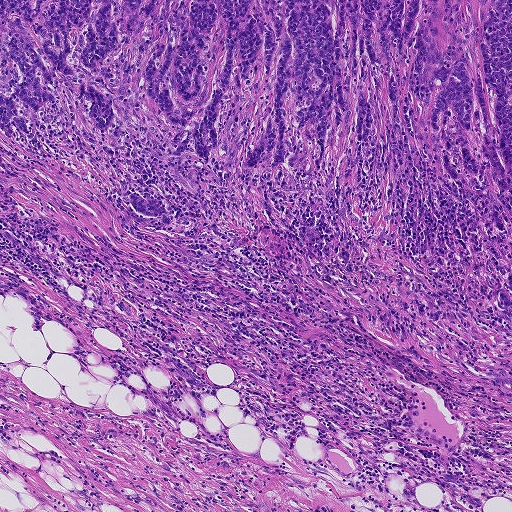
This is a crop of a whole-slide image: an H&E-stained breast-cancer sentinel lymph node section at roughly 5× magnification (the crop spans about 0.93 mm).
Question: Is any metastatic breast cancer visible in this crop?
Answer: Yes.
Outlines of two tumour regions, largest first (closed clockwise paths, crop pixels): region 1: (0, 0), (511, 0), (511, 315), (496, 312), (488, 246), (430, 154), (389, 132), (361, 164), (342, 125), (316, 181), (310, 171), (169, 158), (158, 125), (123, 103), (108, 134), (78, 125), (62, 97), (34, 147), (4, 137); region 2: (133, 190), (154, 196), (162, 202), (168, 212), (176, 219), (168, 226), (137, 212), (125, 198).
About 30% of the image area is annotated as tumour.

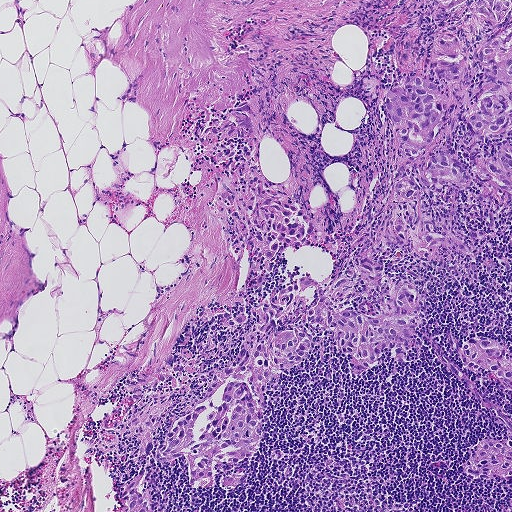
A 0.93-mm field of an H&E-stained sentinel lymph node from a breast-cancer patient (whole-slide image), shown at about 5×.
Question: Is any metastatic breast cancer visible in this crop?
Answer: Yes.
Boundaries of three metastatic tumour regions, simplified and listed clockwise, largest first: region 1: (509, 438), (511, 440), (511, 479), (500, 481), (468, 477), (462, 472), (463, 464), (473, 454), (480, 440); region 2: (488, 337), (495, 339), (511, 353), (511, 388), (492, 372), (485, 369), (474, 370), (466, 367), (461, 361), (460, 345), (465, 340); region 3: (145, 468), (144, 477), (138, 482), (138, 489), (145, 493), (151, 511), (125, 511), (126, 510), (117, 500), (117, 492), (120, 485).
One more annotated tumour region covers about 20% of the frame and lies across most of its width and height.
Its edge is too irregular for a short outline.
Tumour covers about 20% of the frame.

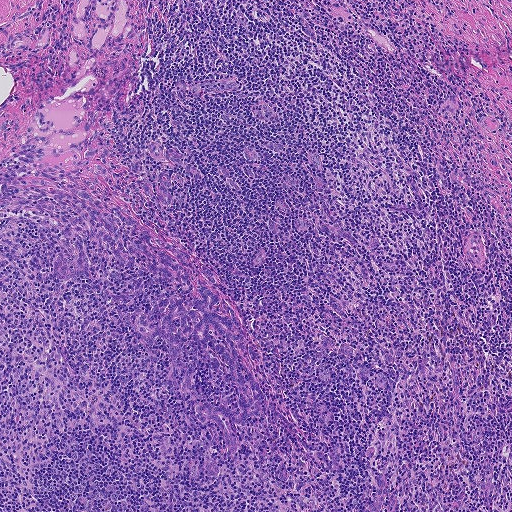
H&E-stained section of a sentinel lymph node (breast cancer), from a whole-slide image, viewed at about 5×: the field is about 0.93 mm across.
Question: Is any metastatic breast cancer visible in this crop?
Answer: Yes.
Boundaries of four metastatic tumour regions, simplified and listed clockwise, largest first: region 1: (0, 109), (20, 127), (40, 111), (109, 147), (117, 154), (113, 163), (133, 171), (113, 174), (114, 196), (210, 268), (262, 351), (248, 363), (250, 370), (293, 432), (281, 419), (273, 426), (254, 418), (243, 428), (230, 419), (238, 441), (231, 456), (216, 423), (200, 426), (164, 385), (165, 344), (152, 351), (128, 326), (112, 322), (87, 282), (55, 279), (56, 231), (0, 219); region 2: (451, 96), (456, 97), (460, 101), (460, 106), (457, 111), (453, 113), (443, 111), (440, 107), (441, 102); region 3: (247, 146), (258, 150), (260, 154), (259, 159), (255, 162), (250, 162), (245, 159), (243, 154), (243, 149); region 4: (266, 142), (281, 144), (285, 146), (283, 151), (272, 151), (268, 150), (263, 146).
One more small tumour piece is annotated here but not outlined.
About 15% of the image area is annotated as tumour.

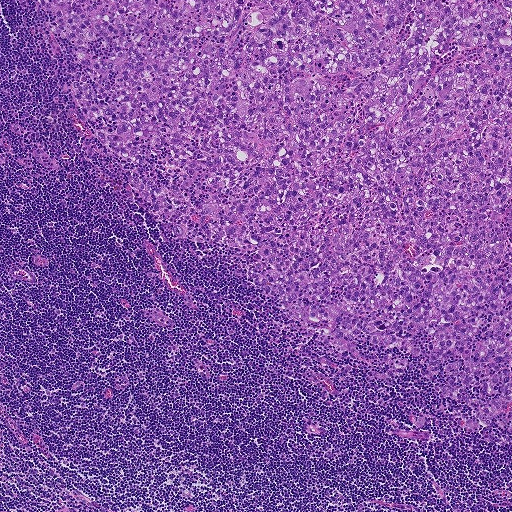
A 0.93-mm field of an H&E-stained sentinel lymph node from a breast-cancer patient (whole-slide image), shown at about 5×.
Question: Is any metastatic breast cancer visible in this crop?
Answer: Yes.
Metastatic tumour outline, simplified to 24 points and listed clockwise in crop pixels (x, y): (511, 0), (511, 431), (494, 419), (469, 431), (480, 409), (440, 397), (460, 357), (446, 360), (426, 378), (427, 360), (358, 340), (409, 362), (375, 380), (259, 288), (255, 249), (176, 236), (123, 170), (138, 166), (96, 139), (101, 114), (82, 114), (70, 88), (86, 67), (39, 4).
About 50% of the image area is annotated as tumour.